This is a crop of a whole-slide image: an H&E-stained breast-cancer sentinel lymph node section at roughly 5× magnification (the crop spans about 1 mm).
Question: 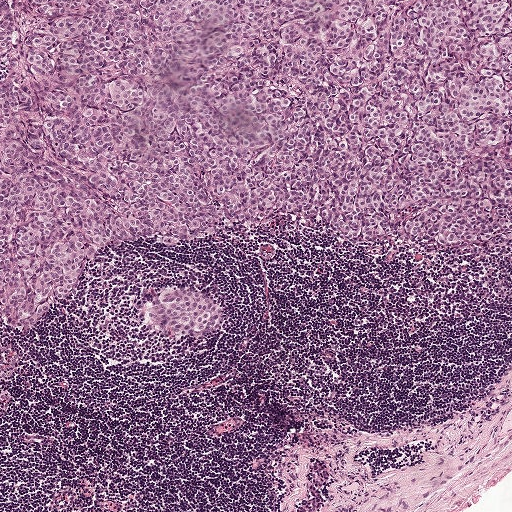
Estimate the proportion of this field that is metastatic tumour.

Choices:
 (A) none: no tumour is outlined
 (B) about 50% or more
 (C) about 5% or less
 (D) about 25% to 45%
 (E) about 10% to 20%

Answer: (B) about 50% or more
About 50% of the field is tumour.
Two metastatic tumour regions, each outlined as a closed clockwise path in crop pixels (x, y), largest first: region 1: (0, 0), (511, 0), (511, 231), (482, 245), (367, 244), (298, 222), (274, 236), (230, 227), (184, 242), (122, 235), (97, 244), (93, 276), (54, 320), (0, 326); region 2: (171, 287), (192, 288), (217, 297), (221, 306), (221, 315), (218, 328), (214, 333), (164, 332), (149, 326), (145, 318), (147, 302).